Lymph node section stained with H&E, from a whole-slide image of a breast-cancer sentinel node. Magnification about 10×, about 0.5 mm across the frame.
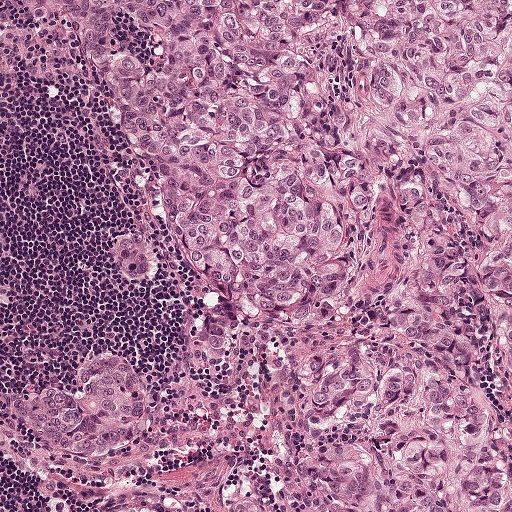
Metastatic tumour outline, simplified to 24 points and listed clockwise in crop pixels (x, y): (15, 0), (511, 0), (511, 511), (56, 511), (0, 446), (0, 409), (32, 382), (73, 381), (98, 352), (118, 352), (146, 383), (166, 382), (190, 346), (193, 304), (159, 252), (138, 284), (119, 276), (115, 237), (132, 226), (145, 186), (132, 148), (87, 85), (0, 63), (0, 19).
About 80% of this field is tumour.